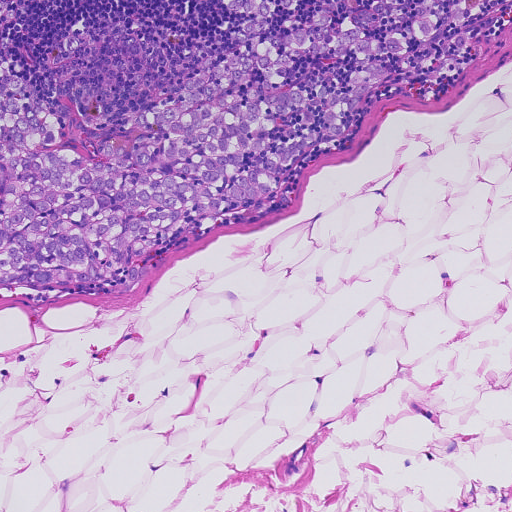
H&E-stained section of a sentinel lymph node (breast cancer), from a whole-slide image, viewed at about 10×: the field is about 0.46 mm across.
Boundaries of two metastatic tumour regions, simplified and listed clockwise, largest first: region 1: (226, 0), (300, 0), (276, 9), (268, 36), (324, 4), (365, 34), (395, 34), (426, 2), (436, 12), (348, 130), (296, 156), (269, 194), (174, 233), (129, 290), (0, 298), (0, 56), (57, 116), (64, 147), (95, 150), (135, 142), (151, 102), (240, 48), (254, 15); region 2: (0, 0), (7, 0), (14, 16), (0, 45).
Tumour covers about 25% of the frame.